Question: 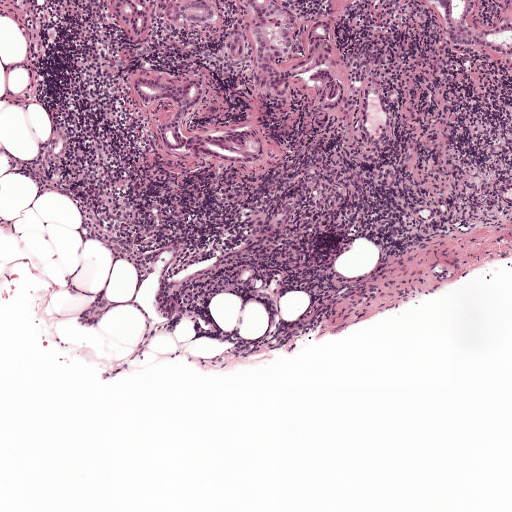
Lymph node section stained with H&E, from a whole-slide image of a breast-cancer sentinel node. Magnification about 5×, about 1 mm across the frame.
What fraction of the image area is metastatic tumour?

Choices:
 (A) about 10% to 20%
 (B) about 5% or less
 (C) about 50% or more
 (D) about 25% to 45%
 (E) none: no tumour is outlined

Answer: (A) about 10% to 20%
About 15% of the field is tumour.
Two metastatic tumour regions, each outlined as a closed clockwise path in crop pixels (x, y), largest first: region 1: (110, 0), (357, 0), (330, 38), (340, 72), (378, 79), (394, 112), (387, 141), (380, 152), (358, 155), (341, 122), (307, 100), (294, 82), (286, 103), (255, 103), (283, 157), (264, 181), (174, 167), (154, 143), (110, 30); region 2: (413, 0), (511, 0), (511, 56), (490, 56), (458, 49).